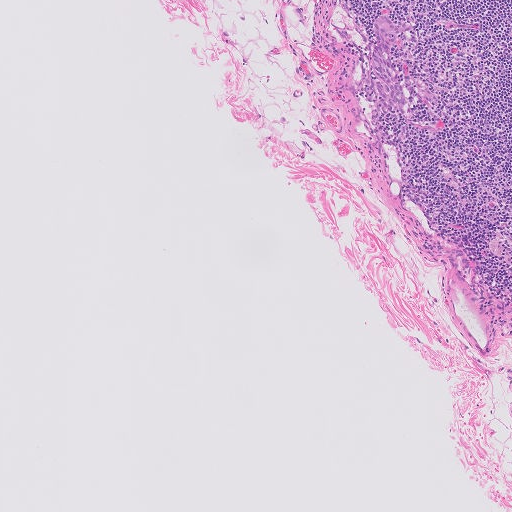
Lymph node section stained with H&E, from a whole-slide image of a breast-cancer sentinel node. Magnification about 5×, about 1.0 mm across the frame.
Question: Trace the edge of each tumour region in this crop, as (x, y) pixel points.
Answer: Tumour region outline (a closed clockwise path, crop pixels): (385, 13), (397, 22), (401, 29), (402, 38), (394, 52), (406, 98), (401, 113), (393, 115), (378, 110), (368, 88), (369, 64), (377, 15).
The annotated tumour makes up under 5% of the crop.